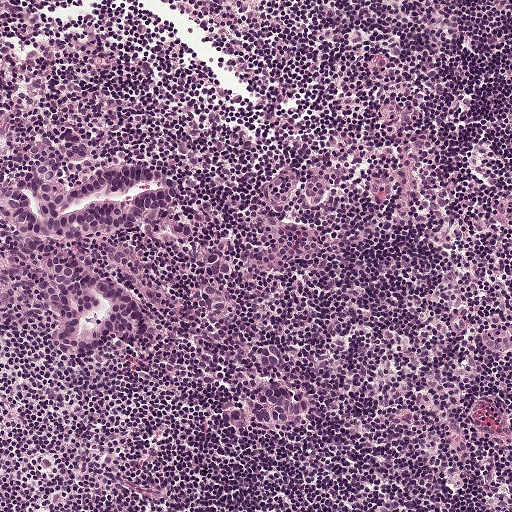
Lymph node section stained with H&E, from a whole-slide image of a breast-cancer sentinel node. Magnification about 10×, about 0.5 mm across the frame.
Outlines of three tumour regions, largest first (closed clockwise paths, crop pixels): region 1: (142, 158), (178, 171), (183, 182), (181, 198), (136, 222), (88, 238), (58, 237), (53, 244), (65, 244), (133, 293), (148, 328), (142, 337), (105, 335), (91, 345), (45, 338), (43, 304), (12, 263), (0, 167), (46, 165), (59, 176), (102, 162); region 2: (268, 376), (278, 381), (294, 385), (297, 388), (304, 404), (296, 419), (248, 418), (232, 423), (216, 416), (216, 411), (220, 408), (232, 406), (248, 400), (254, 380), (256, 378), (262, 379); region 3: (104, 240), (107, 240), (112, 243), (116, 242), (125, 246), (136, 264), (154, 282), (158, 291), (160, 305), (153, 305), (143, 298), (133, 286), (124, 280), (118, 269), (102, 258), (96, 250).
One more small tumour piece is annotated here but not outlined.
About 10% of this field is tumour.